Image:
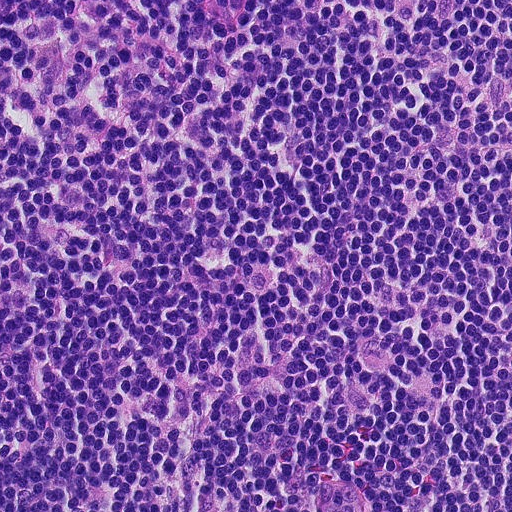
This is a crop of a whole-slide image: an H&E-stained breast-cancer sentinel lymph node section at roughly 20× magnification (the crop spans about 0.23 mm).
Question:
Is there metastatic carcinoma in this field?
Answer:
No. No metastatic tumour is outlined in this field.